Question: 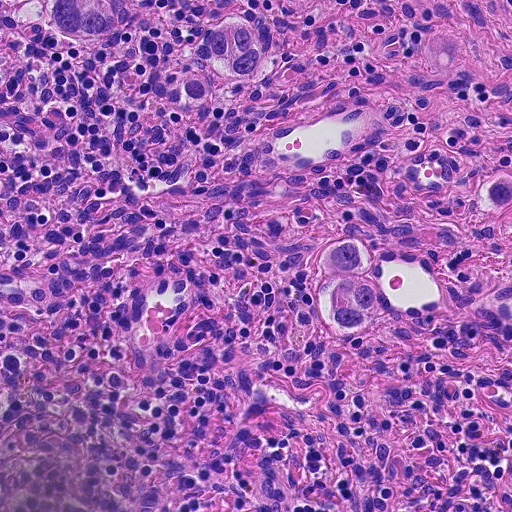
A 0.23-mm field of an H&E-stained sentinel lymph node from a breast-cancer patient (whole-slide image), shown at about 20×.
About how much of this crop is taken up by metastatic carcinoma?

Choices:
 (A) about 10% to 20%
 (B) about 50% or more
 (C) none: no tumour is outlined
 (D) about 5% or less
 (E) about 25% to 45%

Answer: (D) about 5% or less
Metastatic tumour outline, simplified to 11 points and listed clockwise in crop pixels (x, y): (348, 241), (369, 256), (370, 277), (384, 296), (380, 321), (358, 336), (334, 328), (316, 308), (324, 282), (314, 272), (322, 248).
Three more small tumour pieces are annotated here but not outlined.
About 5% of the field is tumour.